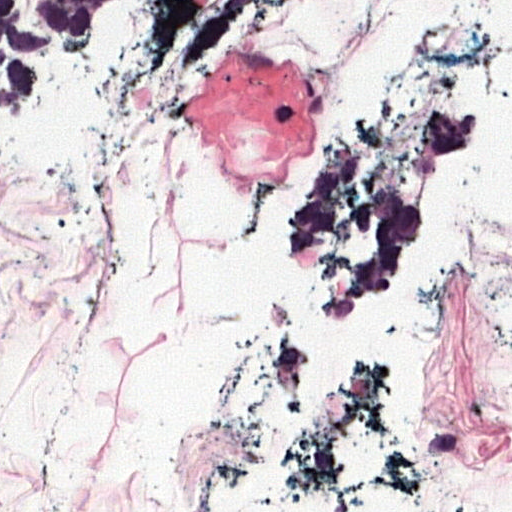
H&E-stained section of a sentinel lymph node (breast cancer), from a whole-slide image, viewed at about 40×: the field is about 0.12 mm across.
Question: Show where the tumour is in this image.
Answer: Outlines of two tumour regions, largest first (closed clockwise paths, crop pixels): region 1: (497, 81), (446, 219), (322, 379), (268, 392), (282, 215), (342, 123); region 2: (0, 0), (135, 0), (5, 113), (0, 108).
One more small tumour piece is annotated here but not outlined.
About 15% of this field is tumour.